Image:
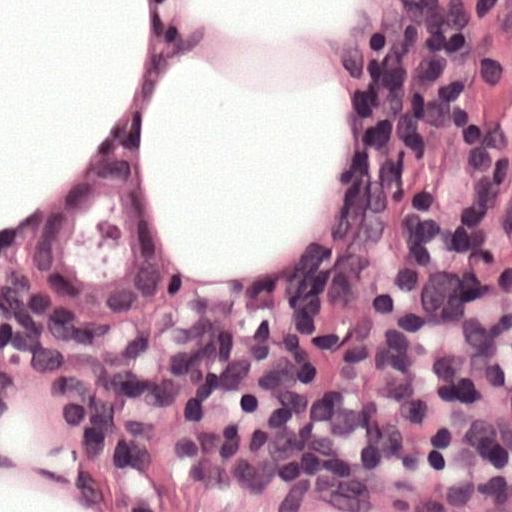
This is a crop of a whole-slide image: an H&E-stained breast-cancer sentinel lymph node section at roughly 40× magnification (the crop spans about 0.12 mm).
Question:
Which parts of this field are metastatic tumour?
Answer:
Tumour region outline (a closed clockwise path, crop pixels): (91, 156), (159, 159), (188, 234), (170, 331), (82, 335), (9, 282), (30, 202).
About 10% of this field is tumour.

Image:
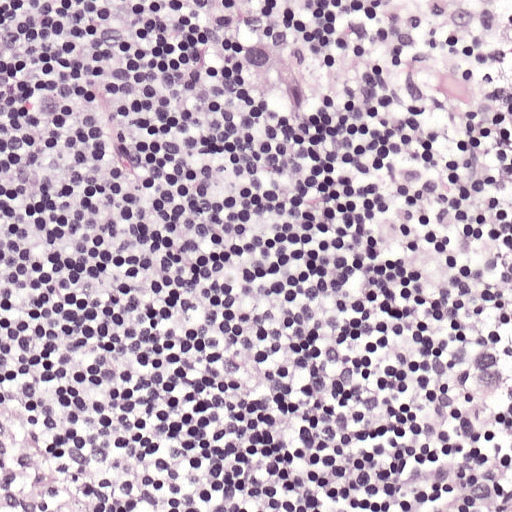
H&E-stained section of a sentinel lymph node (breast cancer), from a whole-slide image, viewed at about 20×: the field is about 0.25 mm across.
Question:
Which parts of this field are metastatic tumour?
Answer:
Boundaries of two metastatic tumour regions, simplified and listed clockwise, largest first: region 1: (293, 24), (347, 60), (342, 114), (296, 120), (246, 113), (214, 70), (236, 26); region 2: (511, 145), (511, 221), (503, 203), (508, 150).
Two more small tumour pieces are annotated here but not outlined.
Tumour covers about 5% of the frame.

Image:
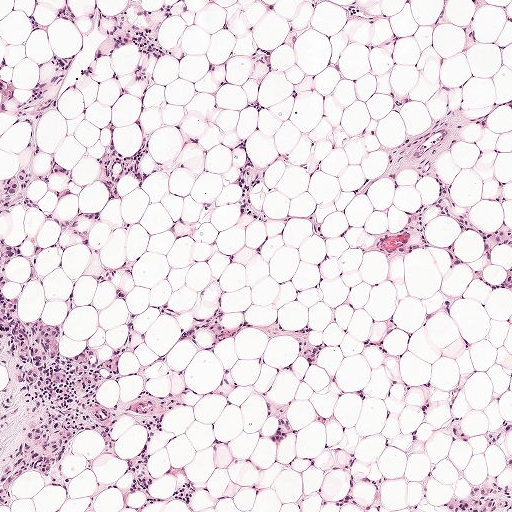
H&E-stained section of a sentinel lymph node (breast cancer), from a whole-slide image, viewed at about 5×: the field is about 1 mm across.
Question:
Which parts of this field are metastatic tumour?
Answer:
Outlines of the eight largest metastatic tumour regions, each a closed clockwise path in crop pixels (x, y), largest first: region 1: (101, 208), (98, 262), (134, 256), (125, 293), (145, 338), (95, 395), (127, 454), (147, 418), (168, 420), (146, 444), (153, 489), (171, 488), (160, 470), (180, 466), (193, 474), (186, 504), (134, 507), (126, 470), (84, 431), (70, 439), (65, 493), (22, 475), (0, 505), (0, 470), (32, 424), (25, 372), (1, 343), (0, 289), (24, 318), (56, 322), (57, 351), (103, 360), (123, 343), (126, 303), (110, 282), (80, 277), (85, 250), (48, 246), (42, 215); region 2: (162, 0), (180, 0), (162, 13), (155, 38), (163, 51), (150, 59), (147, 87), (130, 79), (128, 68), (135, 48), (122, 44), (101, 59), (66, 101), (38, 116), (30, 164), (40, 171), (50, 154), (55, 154), (70, 172), (69, 198), (41, 196), (36, 200), (37, 210), (20, 204), (0, 209), (0, 177), (11, 172), (24, 144), (23, 135), (12, 119), (37, 84), (47, 56), (71, 50), (64, 83), (74, 80), (91, 55), (100, 21), (111, 9), (127, 1), (153, 9); region 3: (222, 305), (223, 310), (220, 324), (221, 327), (229, 327), (238, 325), (244, 320), (259, 320), (268, 312), (290, 329), (301, 328), (307, 322), (311, 323), (314, 329), (312, 335), (325, 339), (325, 343), (322, 357), (316, 362), (315, 366), (309, 366), (299, 359), (296, 344), (285, 339), (267, 337), (255, 328), (222, 334), (214, 339), (208, 338), (206, 333), (202, 330), (198, 332), (190, 344), (178, 340), (177, 334), (181, 328), (212, 306); region 4: (511, 418), (511, 438), (506, 444), (506, 453), (511, 455), (511, 508), (509, 511), (446, 511), (444, 504), (450, 496), (458, 494), (465, 486), (482, 479), (495, 477), (502, 481), (508, 481), (509, 476), (502, 466), (501, 457), (497, 450), (491, 444), (478, 438), (478, 434), (484, 428); region 5: (136, 114), (140, 128), (149, 130), (153, 136), (150, 149), (141, 164), (141, 169), (157, 168), (147, 175), (139, 190), (134, 189), (132, 178), (122, 174), (115, 180), (118, 199), (107, 198), (105, 186), (95, 180), (98, 167), (94, 160), (94, 156), (100, 152), (106, 143), (106, 136), (106, 132), (96, 127), (111, 117), (115, 128), (115, 148), (121, 153), (130, 153), (138, 145), (138, 133), (131, 123), (132, 119); region 6: (434, 174), (455, 188), (457, 199), (468, 204), (474, 222), (478, 226), (490, 231), (505, 222), (511, 224), (511, 251), (509, 243), (500, 243), (496, 248), (485, 269), (478, 274), (477, 269), (481, 246), (478, 233), (475, 230), (457, 230), (455, 233), (451, 249), (456, 261), (451, 266), (447, 266), (447, 245), (456, 230), (456, 225), (436, 211), (436, 202), (432, 191); region 7: (246, 135), (251, 155), (260, 167), (256, 177), (249, 185), (249, 200), (254, 209), (266, 214), (264, 224), (233, 211), (238, 194), (236, 188), (230, 185), (230, 182), (234, 175), (234, 170), (241, 161), (239, 150), (232, 146); region 8: (274, 415), (285, 416), (294, 423), (294, 431), (290, 436), (276, 444), (262, 440), (262, 434), (273, 420).
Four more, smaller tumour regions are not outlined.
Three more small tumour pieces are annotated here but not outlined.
About 15% of the image area is annotated as tumour.

Image:
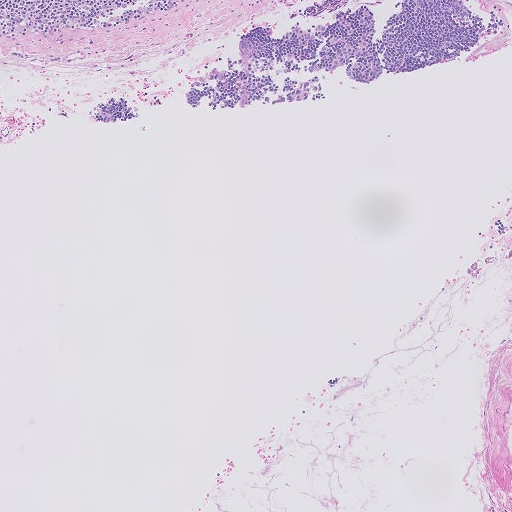
H&E-stained section of a sentinel lymph node (breast cancer), from a whole-slide image, viewed at about 5×: the field is about 1.0 mm across.
Question:
Which parts of this field are metastatic tumour?
Answer:
Two metastatic tumour regions, each outlined as a closed clockwise path in crop pixels (x, y), largest first: region 1: (304, 80), (324, 80), (324, 91), (314, 93), (300, 104), (276, 106), (258, 104), (264, 94), (270, 96); region 2: (315, 0), (356, 0), (325, 19), (300, 21), (284, 17), (293, 8).
Under 5% of the image area is annotated as tumour.